Image:
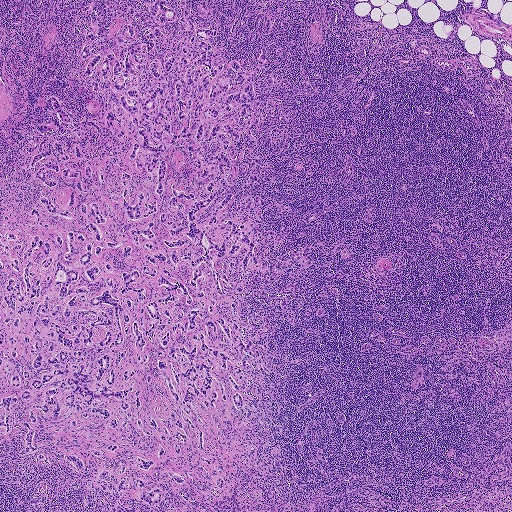
H&E-stained section of a sentinel lymph node (breast cancer), from a whole-slide image, viewed at about 2.5×: the field is about 1.9 mm across.
Question:
Outline the metastatic carcinoma in this image, as closed paths of (x, y) pixel coordinates.
Answer:
Outlines of the eight largest metastatic tumour regions, each a closed clockwise path in crop pixels (x, y), largest first: region 1: (143, 0), (214, 25), (245, 72), (265, 44), (249, 141), (271, 184), (230, 207), (260, 196), (248, 217), (277, 235), (233, 279), (269, 354), (242, 413), (191, 404), (202, 450), (110, 398), (117, 429), (37, 414), (31, 453), (21, 401), (0, 428), (0, 232), (48, 214), (24, 138), (64, 125), (55, 95), (85, 130), (68, 149), (117, 191), (130, 140), (85, 78), (93, 13), (112, 49), (149, 28); region 2: (157, 487), (162, 493), (161, 502), (159, 505), (150, 506), (140, 499), (138, 496), (143, 490), (150, 490); region 3: (287, 250), (301, 251), (309, 255), (311, 263), (309, 267), (302, 270), (298, 270), (297, 262), (290, 258), (286, 255); region 4: (127, 475), (131, 476), (139, 478), (143, 480), (144, 484), (142, 487), (125, 490), (121, 490), (118, 489), (118, 484), (122, 477); region 5: (138, 456), (146, 459), (154, 460), (155, 464), (146, 471), (136, 466), (134, 462), (136, 458); region 6: (203, 456), (210, 460), (213, 464), (221, 478), (223, 486), (220, 487), (216, 486), (215, 482), (217, 476), (213, 477), (209, 475), (212, 468), (209, 465), (205, 464), (202, 461); region 7: (109, 501), (117, 502), (121, 504), (124, 506), (128, 507), (132, 507), (135, 508), (137, 511), (112, 511), (110, 507); region 8: (65, 454), (78, 456), (81, 459), (84, 466), (82, 470), (78, 470), (75, 468), (73, 464), (66, 460).
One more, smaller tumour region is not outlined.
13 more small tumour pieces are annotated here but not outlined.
About 35% of this field is tumour.

Image:
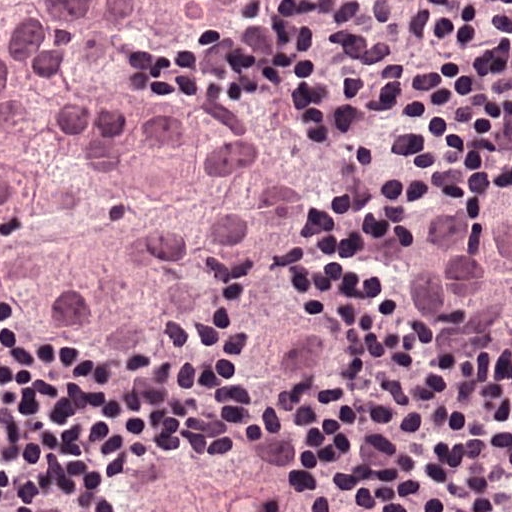
This is a crop of a whole-slide image: an H&E-stained breast-cancer sentinel lymph node section at roughly 40× magnification (the crop spans about 0.12 mm).
Question:
Outline the metastatic carcinoma in this image, as closed paths of (x, y) pixel coordinates.
Answer:
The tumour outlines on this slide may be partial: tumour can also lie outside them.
Outlines of four tumour regions, largest first (closed clockwise paths, crop pixels): region 1: (0, 0), (275, 0), (130, 70), (159, 99), (275, 84), (287, 124), (363, 164), (313, 220), (289, 275), (352, 355), (307, 393), (264, 392), (236, 366), (250, 278), (141, 372), (17, 331), (0, 302); region 2: (511, 103), (511, 347), (467, 373), (417, 353), (384, 300), (391, 249), (472, 172), (483, 116); region 3: (294, 425), (328, 483), (306, 511), (111, 511), (102, 462), (147, 452), (220, 452), (250, 433); region 4: (0, 418), (7, 425), (5, 467), (0, 467).
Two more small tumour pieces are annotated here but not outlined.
About 50% of the image area is annotated as tumour.

Image:
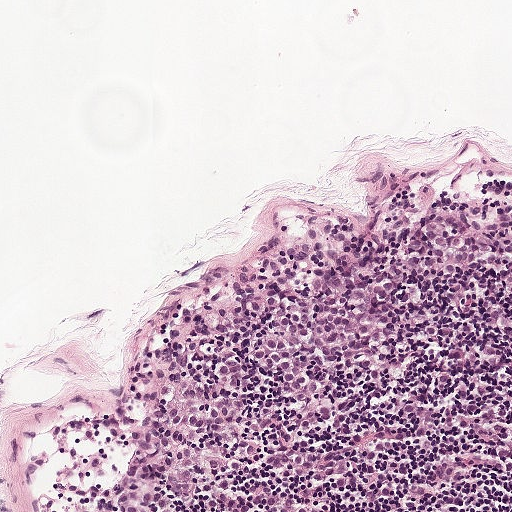
H&E-stained section of a sentinel lymph node (breast cancer), from a whole-slide image, viewed at about 10×: the field is about 0.5 mm across.
Question:
Outline the metastatic carcinoma in this image, as closed paths of (x, y) pixel coordinates.
Answer:
Metastatic tumour outline, simplified to 12 points and listed clockwise in crop pixels (x, y): (507, 194), (511, 267), (390, 318), (383, 380), (342, 414), (354, 486), (334, 511), (72, 511), (104, 475), (131, 375), (228, 244), (276, 222).
Tumour covers about 30% of the frame.

Image:
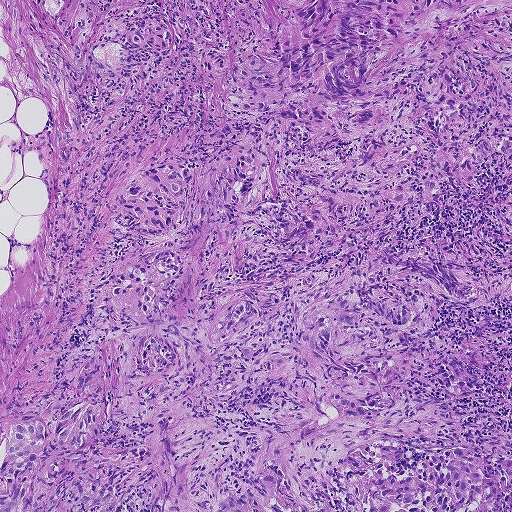
Lymph node section stained with H&E, from a whole-slide image of a breast-cancer sentinel node. Magnification about 5×, about 0.93 mm across the frame.
Question:
Outline the metastatic carcinoma in this image, as closed paths of (x, y) pixel coordinates.
Answer:
Two metastatic tumour regions, each outlined as a closed clockwise path in crop pixels (x, y), largest first: region 1: (511, 0), (511, 511), (0, 511), (15, 414), (124, 330), (110, 319), (106, 283), (131, 243), (112, 234), (104, 207), (150, 155), (255, 120), (228, 105), (231, 81), (206, 76), (201, 59), (208, 49), (238, 65), (242, 52), (300, 38), (275, 3); region 2: (151, 24), (162, 26), (171, 33), (171, 44), (162, 48), (150, 47), (147, 45), (137, 48), (128, 42), (129, 31), (140, 31), (144, 33).
The annotated tumour makes up about 75% of the crop.